Question: 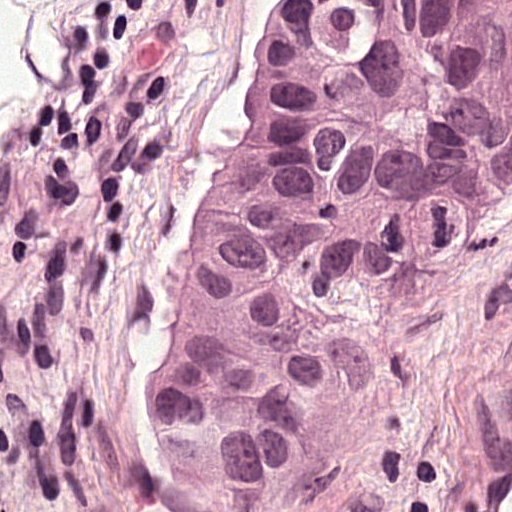
Which magnification is this H&E lymph node field most likely shown at?

Choices:
 (A) about 5×
 (B) about 2.5×
 (C) about 20×
 (D) about 10×
 (E) about 40×

Answer: (E) about 40×
This is a crop of a whole-slide image: an H&E-stained breast-cancer sentinel lymph node section at roughly 40× magnification (the crop spans about 0.12 mm).
Tumour region outline (a closed clockwise path, crop pixels): (511, 0), (511, 243), (417, 331), (354, 468), (295, 479), (280, 511), (199, 511), (151, 490), (147, 434), (184, 238), (269, 1).
About 50% of this field is tumour.